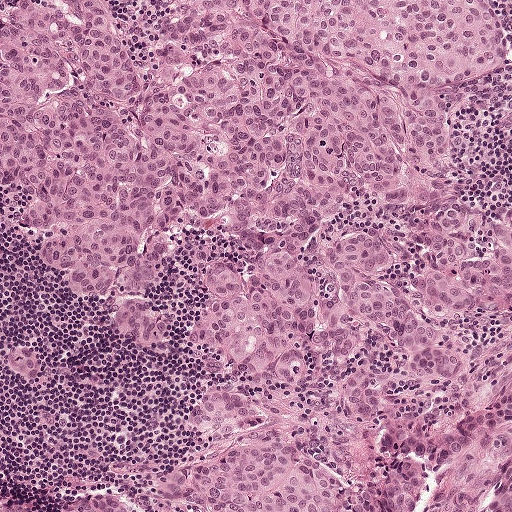
A 0.5-mm field of an H&E-stained sentinel lymph node from a breast-cancer patient (whole-slide image), shown at about 10×.
Metastatic tumour is annotated in this field.
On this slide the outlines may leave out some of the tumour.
Metastatic tumour outline, simplified to 16 points and listed clockwise in crop pixels (x, y): (0, 0), (496, 0), (511, 26), (511, 61), (461, 100), (477, 177), (454, 224), (428, 234), (384, 200), (362, 229), (202, 231), (174, 284), (171, 358), (116, 344), (77, 314), (1, 223).
About 45% of the image area is annotated as tumour.